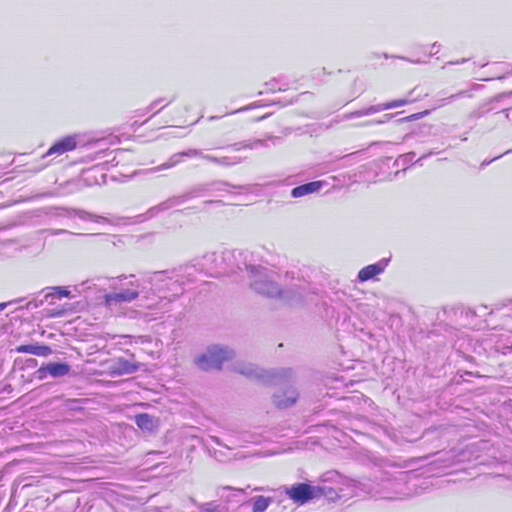
This is a crop of a whole-slide image: an H&E-stained breast-cancer sentinel lymph node section at roughly 40× magnification (the crop spans about 0.12 mm).
Metastatic tumour outline, simplified to 10 points and listed clockwise in crop pixels (x, y): (236, 266), (308, 287), (345, 322), (345, 387), (319, 436), (253, 452), (187, 436), (160, 380), (153, 339), (174, 283).
Tumour covers about 10% of the frame.